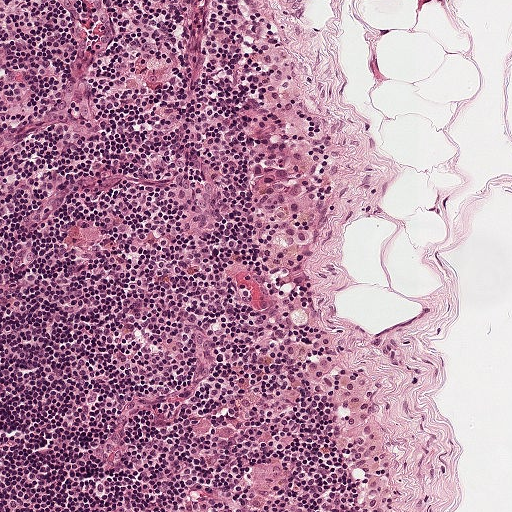
A 0.5-mm field of an H&E-stained sentinel lymph node from a breast-cancer patient (whole-slide image), shown at about 10×.
The outlined metastatic tumour's edge, as a closed clockwise path of 12 points: (281, 157), (300, 164), (321, 200), (320, 225), (311, 245), (306, 248), (283, 247), (268, 241), (252, 222), (260, 202), (253, 179), (255, 158).
Under 5% of this field is tumour.